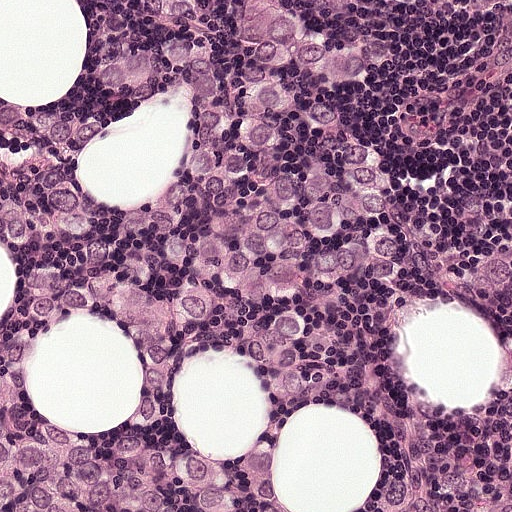
Lymph node section stained with H&E, from a whole-slide image of a breast-cancer sentinel node. Magnification about 20×, about 0.25 mm across the frame.
This field holds annotated metastatic tumour.
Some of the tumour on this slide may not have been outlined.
Tumour region outline (a closed clockwise path, crop pixels): (81, 0), (273, 0), (348, 56), (402, 186), (510, 235), (511, 511), (343, 511), (376, 478), (376, 455), (346, 412), (306, 405), (278, 444), (271, 492), (312, 511), (0, 511), (0, 310), (12, 304), (17, 276), (0, 242), (0, 96), (47, 108), (72, 83), (86, 40).
The outline encloses four non-tumour holes totalling about 20% of the region's area.
About 65% of the image area is annotated as tumour.